H&E-stained section of a sentinel lymph node (breast cancer), from a whole-slide image, viewed at about 5×: the field is about 0.93 mm across.
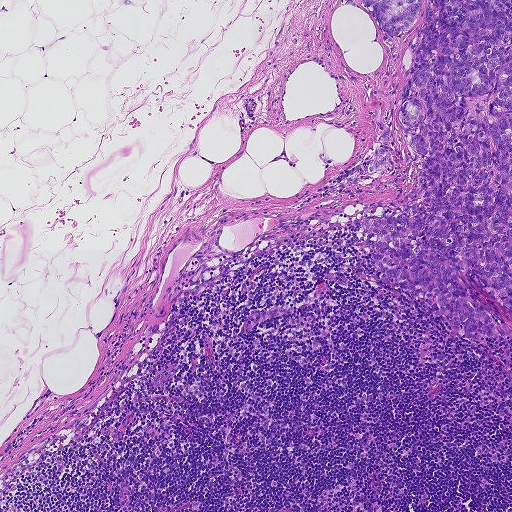
Boundaries of two metastatic tumour regions, simplified and listed clockwise, largest first: region 1: (427, 0), (511, 0), (511, 311), (457, 275), (511, 328), (511, 341), (461, 337), (446, 316), (433, 316), (439, 302), (383, 282), (370, 249), (359, 244), (368, 207), (383, 204), (380, 213), (419, 189), (416, 133), (398, 109), (414, 61), (408, 43), (417, 41); region 2: (362, 0), (422, 0), (416, 24), (407, 35), (401, 36), (391, 36), (380, 28), (370, 12), (364, 8).
About 15% of the image area is annotated as tumour.